Question: 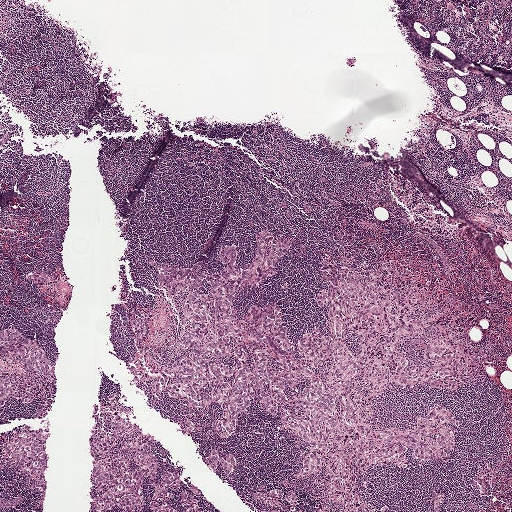
H&E-stained section of a sentinel lymph node (breast cancer), from a whole-slide image, viewed at about 2.5×: the field is about 2.0 mm across.
Estimate the proportion of this field that is metastatic tumour.

Choices:
 (A) about 5% or less
 (B) about 25% to 45%
 (C) about 50% or more
 (D) none: no tumour is outlined
 (E) about 10% to 20%

Answer: (B) about 25% to 45%
About 25% of the field is tumour.
Boundaries of seven metastatic tumour regions, simplified and listed clockwise, largest first: region 1: (262, 228), (300, 241), (275, 274), (237, 292), (235, 317), (272, 305), (283, 337), (327, 330), (320, 280), (332, 253), (405, 252), (437, 270), (468, 340), (462, 392), (394, 383), (380, 395), (374, 427), (403, 431), (439, 407), (456, 418), (456, 441), (438, 460), (374, 467), (374, 511), (321, 511), (301, 480), (314, 443), (256, 404), (224, 435), (219, 405), (167, 394), (182, 322), (157, 257), (223, 268), (232, 245), (244, 266); region 2: (112, 394), (134, 408), (120, 417), (143, 429), (167, 453), (162, 460), (200, 489), (199, 500), (207, 511), (182, 511), (173, 494), (171, 500), (178, 511), (154, 511), (148, 507), (146, 476), (142, 502), (132, 511), (88, 511), (94, 458), (89, 439), (102, 415), (101, 396); region 3: (9, 325), (38, 346), (53, 370), (53, 376), (41, 386), (51, 386), (51, 389), (52, 399), (46, 413), (34, 415), (34, 409), (41, 402), (39, 397), (26, 402), (2, 397), (0, 400), (0, 370), (16, 374), (25, 373), (22, 365), (5, 361), (0, 357), (0, 327); region 4: (136, 308), (152, 313), (148, 334), (144, 343), (160, 344), (162, 348), (159, 368), (165, 370), (168, 376), (168, 381), (162, 387), (161, 400), (156, 397), (151, 380), (146, 379), (136, 383), (129, 372), (130, 363), (136, 360), (139, 354), (128, 322), (132, 309); region 5: (23, 426), (28, 426), (32, 430), (42, 429), (48, 434), (46, 444), (47, 458), (43, 471), (45, 482), (41, 486), (34, 486), (29, 483), (28, 475), (3, 462), (5, 449); region 6: (286, 481), (287, 485), (296, 493), (298, 508), (303, 511), (274, 511), (271, 505), (258, 502), (254, 491), (260, 485); region 7: (37, 269), (43, 274), (58, 274), (58, 280), (53, 284), (52, 292), (47, 294), (38, 286), (26, 280), (26, 276).